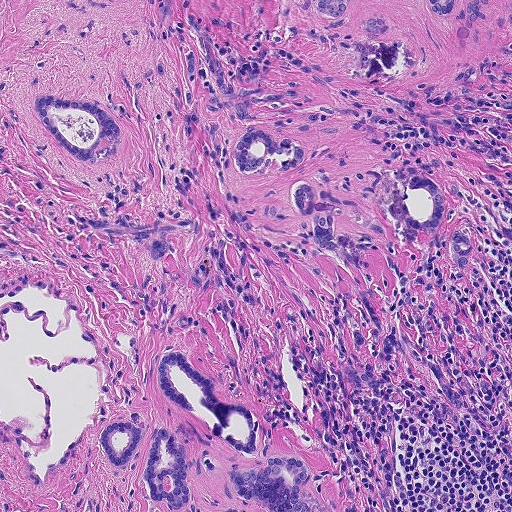
H&E-stained section of a sentinel lymph node (breast cancer), from a whole-slide image, viewed at about 10×: the field is about 0.46 mm across.
Outlines of eight tumour regions, largest first (closed clockwise paths, crop pixels): region 1: (178, 350), (208, 371), (221, 394), (254, 410), (264, 434), (264, 456), (300, 457), (307, 467), (307, 487), (324, 511), (166, 511), (150, 504), (146, 492), (143, 451), (126, 470), (114, 472), (102, 450), (101, 426), (123, 415), (135, 410), (171, 423), (153, 374), (165, 352); region 2: (306, 0), (511, 0), (511, 30), (503, 20), (488, 31), (452, 36), (418, 22), (426, 58), (414, 73), (397, 80), (378, 80), (342, 73), (329, 60), (306, 10); region 3: (187, 12), (192, 13), (219, 45), (248, 56), (267, 47), (268, 57), (260, 76), (264, 86), (304, 92), (267, 104), (257, 110), (256, 120), (246, 122), (236, 121), (220, 108), (212, 114), (203, 109), (203, 99), (212, 96), (198, 73), (192, 92), (184, 73), (182, 53), (196, 48); region 4: (374, 166), (394, 172), (412, 166), (418, 175), (436, 184), (454, 209), (452, 219), (459, 227), (468, 232), (472, 241), (469, 261), (462, 268), (451, 250), (446, 230), (431, 234), (421, 234), (393, 219), (367, 190), (363, 180), (364, 170); region 5: (46, 93), (67, 98), (118, 103), (126, 108), (118, 126), (121, 136), (114, 156), (108, 164), (98, 167), (88, 167), (78, 163), (55, 142), (34, 114), (31, 103), (36, 94); region 6: (306, 180), (331, 196), (350, 201), (342, 207), (336, 226), (344, 232), (364, 233), (372, 239), (370, 248), (362, 254), (363, 264), (353, 267), (344, 263), (337, 254), (317, 249), (312, 240), (309, 215), (299, 214), (290, 209), (289, 189), (296, 182); region 7: (360, 288), (369, 297), (372, 309), (379, 320), (391, 322), (401, 330), (401, 344), (395, 355), (384, 363), (378, 374), (385, 384), (379, 395), (354, 389), (345, 380), (344, 366), (364, 363), (361, 350), (351, 343), (358, 332), (368, 324), (358, 301); region 8: (249, 127), (259, 127), (277, 136), (287, 136), (305, 147), (306, 158), (291, 170), (270, 172), (251, 176), (242, 174), (234, 167), (231, 157), (234, 141), (240, 132).
About 20% of the image area is annotated as tumour.